Image:
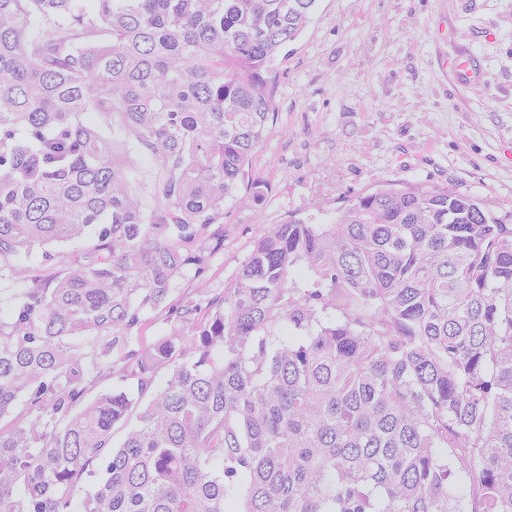
H&E-stained section of a sentinel lymph node (breast cancer), from a whole-slide image, viewed at about 20×: the field is about 0.26 mm across.
Question:
Where is the metastatic tumour in this field? Give each region's outline as (x, y) pixel points.
Answer:
One metastatic tumour region; its boundary, reduced to 10 corners and listed clockwise: (0, 0), (336, 0), (278, 77), (230, 212), (324, 179), (414, 172), (464, 176), (511, 197), (511, 511), (0, 511).
About 85% of this field is tumour.